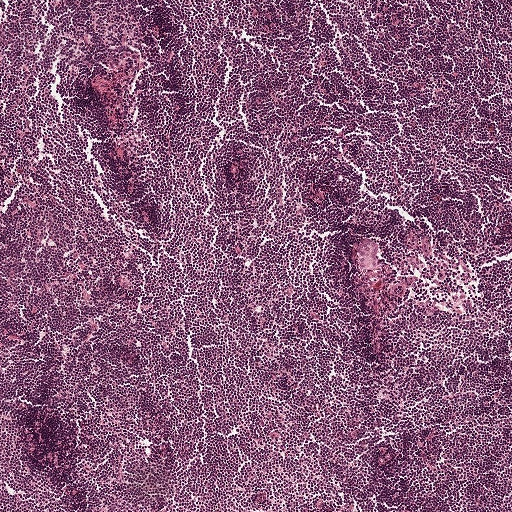
This is a crop of a whole-slide image: an H&E-stained breast-cancer sentinel lymph node section at roughly 5× magnification (the crop spans about 1 mm).
Tumour region outline (a closed clockwise path, crop pixels): (361, 237), (380, 242), (382, 254), (382, 266), (366, 275), (358, 273), (357, 257), (351, 247), (352, 240).
Under 5% of this field is tumour.